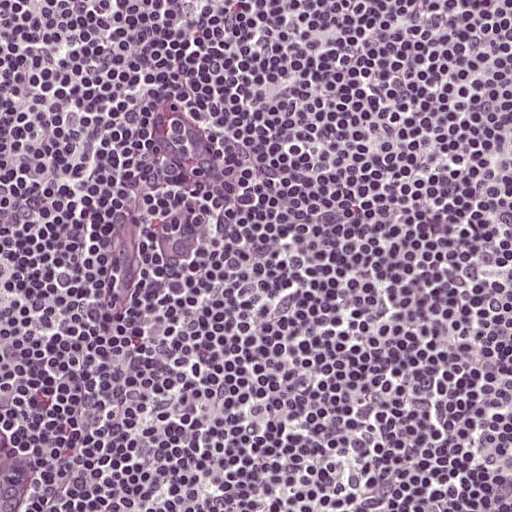
Lymph node section stained with H&E, from a whole-slide image of a breast-cancer sentinel node. Magnification about 20×, about 0.25 mm across the frame.